Image:
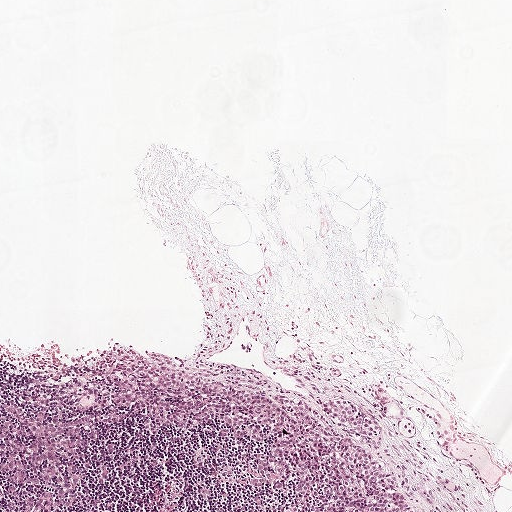
A 1-mm field of an H&E-stained sentinel lymph node from a breast-cancer patient (whole-slide image), shown at about 5×.
Question:
Is any metastatic breast cancer visible in this crop?
Answer:
Yes.
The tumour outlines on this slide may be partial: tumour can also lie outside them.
Metastatic tumour outline, simplified to 8 points and listed clockwise in crop pixels (x, y): (166, 368), (313, 406), (350, 396), (379, 417), (378, 452), (416, 511), (0, 511), (0, 373).
About 20% of the image area is annotated as tumour.